Image:
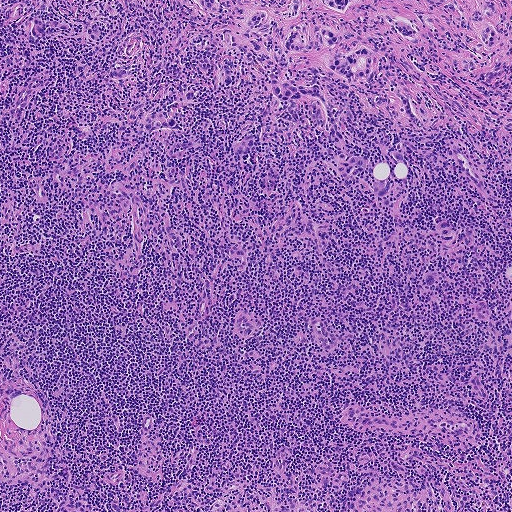
This is a crop of a whole-slide image: an H&E-stained breast-cancer sentinel lymph node section at roughly 5× magnification (the crop spans about 0.93 mm).
Question:
Is any metastatic breast cancer visible in this crop?
Answer:
Yes.
Outlines of the eight largest metastatic tumour regions, each a closed clockwise path in crop pixels (x, y), largest first: region 1: (364, 45), (370, 50), (373, 58), (371, 74), (366, 81), (358, 83), (350, 82), (328, 70), (324, 62), (335, 50), (349, 52); region 2: (304, 21), (312, 22), (328, 26), (335, 31), (338, 39), (332, 44), (300, 51), (292, 51), (284, 48), (285, 40), (292, 25); region 3: (327, 111), (336, 120), (336, 124), (349, 152), (363, 159), (364, 166), (364, 174), (350, 182), (342, 182), (335, 168), (337, 160), (328, 132), (329, 124), (325, 118); region 4: (267, 73), (283, 75), (296, 84), (312, 84), (320, 87), (323, 94), (317, 99), (301, 97), (286, 101), (278, 99), (272, 94); region 5: (170, 110), (175, 113), (180, 125), (174, 129), (157, 129), (150, 132), (143, 130), (142, 124), (144, 117), (150, 114); region 6: (465, 0), (476, 0), (492, 26), (495, 43), (489, 45), (482, 42), (480, 34), (483, 23), (475, 24), (467, 21), (473, 6); region 7: (319, 0), (358, 0), (342, 14), (327, 8); region 8: (253, 134), (251, 150), (244, 154), (235, 153), (231, 146), (236, 139).
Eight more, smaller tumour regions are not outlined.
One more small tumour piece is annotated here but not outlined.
The annotated tumour makes up about 5% of the crop.